Question: 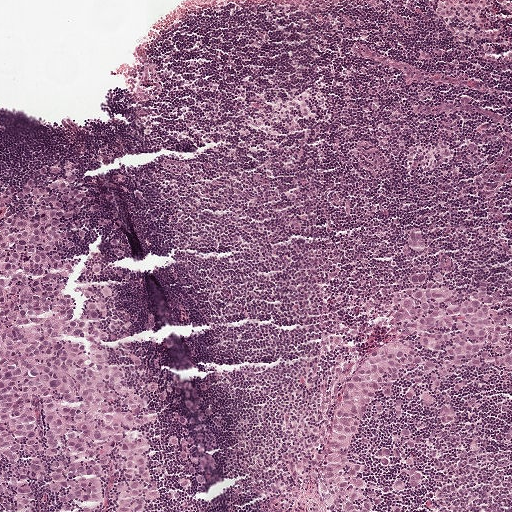
Which magnification is this H&E lymph node field most likely shown at?

Choices:
 (A) about 20×
 (B) about 40×
 (C) about 2.5×
 (D) about 10×
 (E) about 5×

Answer: (E) about 5×
A 1-mm field of an H&E-stained sentinel lymph node from a breast-cancer patient (whole-slide image), shown at about 5×.
This field holds annotated metastatic tumour.
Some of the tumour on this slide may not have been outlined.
Boundaries of two metastatic tumour regions, simplified and listed clockwise, largest first: region 1: (0, 194), (35, 222), (86, 243), (90, 266), (126, 322), (125, 345), (165, 398), (163, 411), (154, 411), (152, 464), (166, 511), (0, 511); region 2: (431, 280), (459, 294), (476, 287), (502, 296), (511, 303), (511, 380), (498, 373), (459, 403), (450, 435), (409, 413), (402, 423), (415, 446), (410, 456), (372, 428), (350, 433), (354, 447), (391, 459), (417, 484), (380, 511), (316, 511), (309, 467), (337, 397), (376, 349), (398, 287).
The annotated tumour makes up about 25% of the crop.
Question: 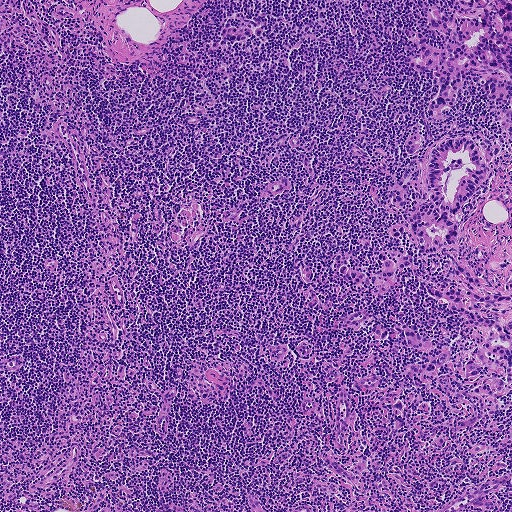
Which magnification is this H&E lymph node field most likely shown at?

Choices:
 (A) about 10×
 (B) about 20×
 (C) about 2.5×
 (D) about 40×
 (E) about 5×

Answer: (E) about 5×
A 0.93-mm field of an H&E-stained sentinel lymph node from a breast-cancer patient (whole-slide image), shown at about 5×.
Boundaries of four metastatic tumour regions, simplified and listed clockwise, largest first: region 1: (466, 131), (502, 144), (453, 218), (472, 269), (502, 287), (511, 273), (511, 376), (502, 392), (466, 392), (490, 369), (468, 380), (453, 363), (430, 375), (402, 370), (425, 360), (400, 325), (449, 343), (452, 355), (471, 345), (459, 333), (461, 317), (401, 271), (386, 292), (353, 292), (336, 263), (370, 276), (378, 250), (411, 247), (406, 232), (386, 234), (404, 210), (388, 206), (382, 189), (412, 177), (423, 150), (402, 146), (412, 133), (432, 146); region 2: (449, 0), (511, 0), (511, 139), (500, 123), (500, 114), (508, 105), (489, 104), (476, 74), (469, 71), (461, 95), (443, 122), (428, 115), (434, 82), (406, 64), (404, 55), (420, 52), (404, 27), (442, 47), (445, 39), (433, 28), (427, 12), (433, 7), (457, 10); region 3: (230, 21), (234, 26), (241, 26), (246, 22), (258, 27), (263, 32), (258, 36), (226, 42), (220, 39), (220, 33), (226, 22); region 4: (511, 253), (511, 268), (510, 268), (502, 271), (494, 271), (488, 265), (504, 260).
About 10% of this field is tumour.
Question: 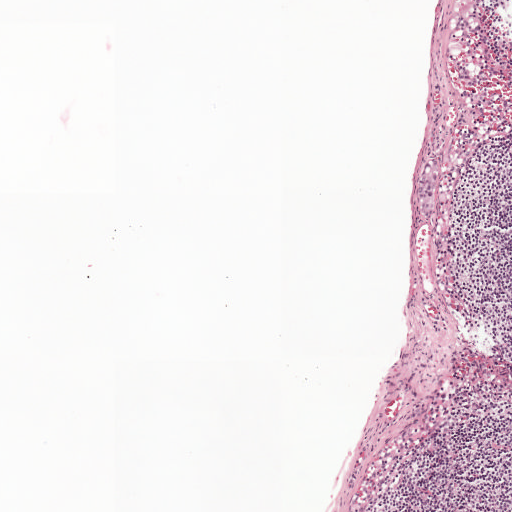
Which magnification is this H&E lymph node field most likely shown at?

Choices:
 (A) about 40×
 (B) about 20×
 (C) about 2.5×
 (D) about 10×
 (E) about 5×

Answer: (E) about 5×
Lymph node section stained with H&E, from a whole-slide image of a breast-cancer sentinel node. Magnification about 5×, about 1 mm across the frame.
The outlined metastatic tumour's edge, as a closed clockwise path of 9 points: (433, 157), (438, 163), (440, 188), (434, 212), (427, 220), (420, 215), (417, 203), (419, 178), (424, 166).
Under 5% of this field is tumour.
Question: 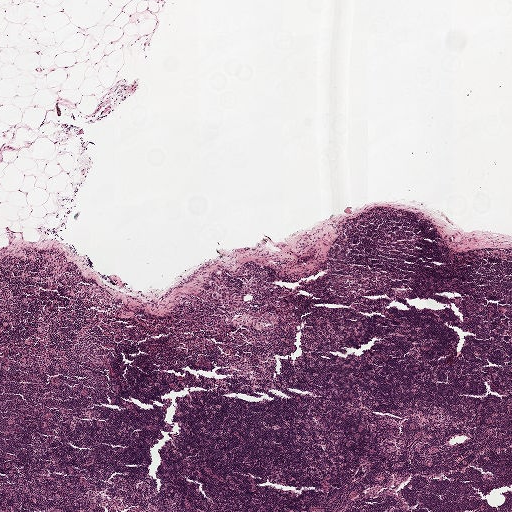
Which magnification is this H&E lymph node field most likely shown at?

Choices:
 (A) about 10×
 (B) about 20×
 (C) about 2.5×
 (D) about 5×
 (E) about 40×

Answer: (C) about 2.5×
This is a crop of a whole-slide image: an H&E-stained breast-cancer sentinel lymph node section at roughly 2.5× magnification (the crop spans about 2.0 mm).
Tumour region outline (a closed clockwise path, crop pixels): (213, 276), (220, 276), (231, 286), (235, 292), (244, 293), (246, 308), (242, 311), (229, 311), (220, 303), (210, 300), (205, 289).
The annotated tumour makes up under 5% of the crop.